Question: 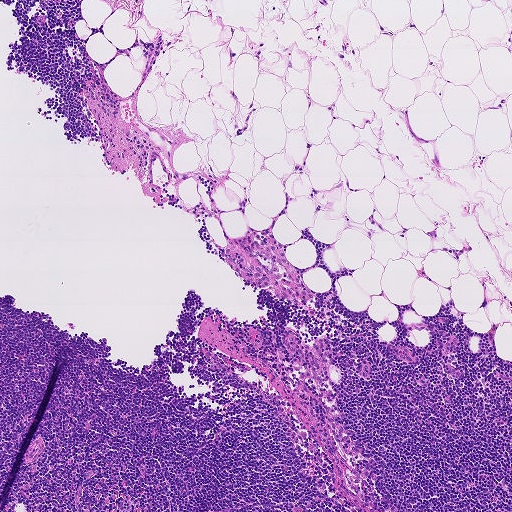
Lymph node section stained with H&E, from a whole-slide image of a breast-cancer sentinel node. Magnification about 5×, about 0.93 mm across the frame.
Roughly what share of this field is metastatic tumour?

Choices:
 (A) about 25% to 45%
 (B) none: no tumour is outlined
 (C) about 10% to 20%
 (D) about 50% or more
 (E) about 5% or less

Answer: (B) none: no tumour is outlined
No metastatic tumour is outlined in this field.